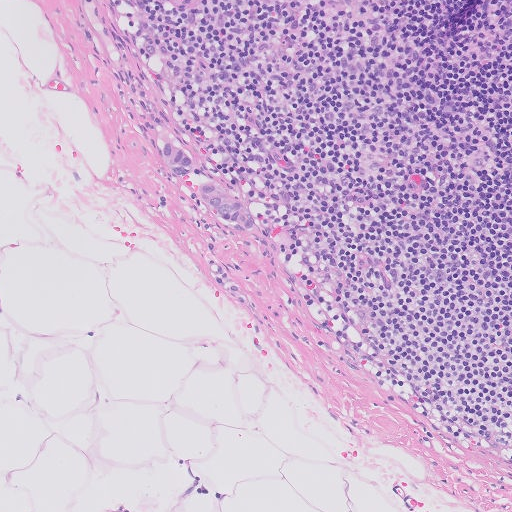
This is a crop of a whole-slide image: an H&E-stained breast-cancer sentinel lymph node section at roughly 10× magnification (the crop spans about 0.51 mm).
Two metastatic tumour regions, each outlined as a closed clockwise path in crop pixels (x, y), largest first: region 1: (197, 182), (212, 182), (220, 186), (251, 216), (254, 223), (252, 230), (246, 234), (239, 234), (221, 221), (212, 209), (195, 195), (193, 188); region 2: (168, 139), (190, 154), (193, 160), (193, 167), (191, 174), (178, 177), (167, 168), (158, 148), (161, 140).
Under 5% of the image area is annotated as tumour.